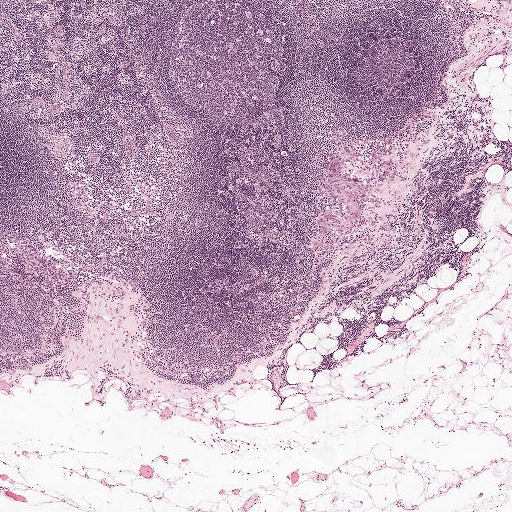
A 2.0-mm field of an H&E-stained sentinel lymph node from a breast-cancer patient (whole-slide image), shown at about 2.5×.
Metastatic tumour outline, simplified to 23 points and listed clockwise in crop pixels (x, y): (351, 142), (362, 148), (376, 148), (392, 158), (391, 174), (372, 186), (364, 196), (363, 217), (352, 224), (343, 239), (337, 257), (328, 263), (315, 260), (310, 242), (313, 228), (318, 224), (316, 217), (329, 201), (329, 196), (319, 189), (321, 174), (328, 164), (335, 144).
Under 5% of this field is tumour.